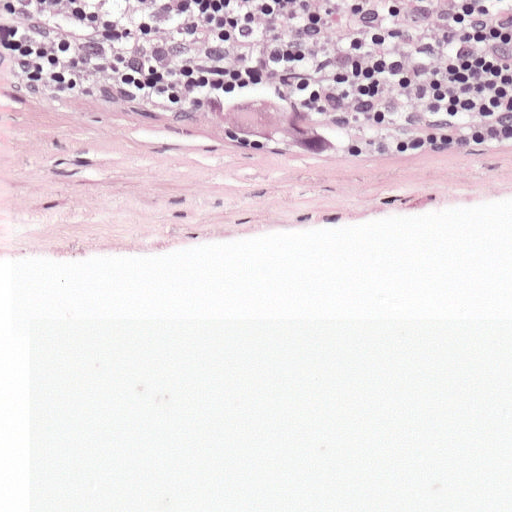
Lymph node section stained with H&E, from a whole-slide image of a breast-cancer sentinel node. Magnification about 20×, about 0.25 mm across the frame.
The outlined metastatic tumour's edge, as a closed clockwise path of 12 points: (206, 92), (221, 96), (224, 110), (242, 101), (268, 100), (293, 104), (316, 118), (333, 139), (330, 154), (298, 151), (229, 128), (202, 114).
Under 5% of the image area is annotated as tumour.